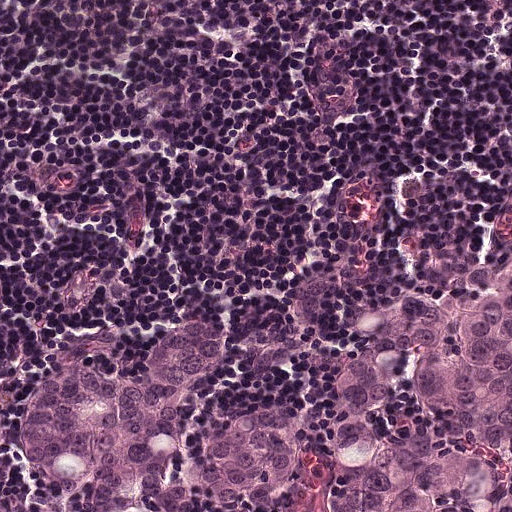
A 0.25-mm field of an H&E-stained sentinel lymph node from a breast-cancer patient (whole-slide image), shown at about 20×.
The outlined metastatic tumour's edge, as a closed clockwise path of 12 points: (510, 221), (511, 511), (0, 511), (0, 369), (138, 360), (184, 324), (210, 324), (268, 360), (314, 370), (368, 320), (460, 278), (488, 228).
Tumour covers about 35% of the frame.